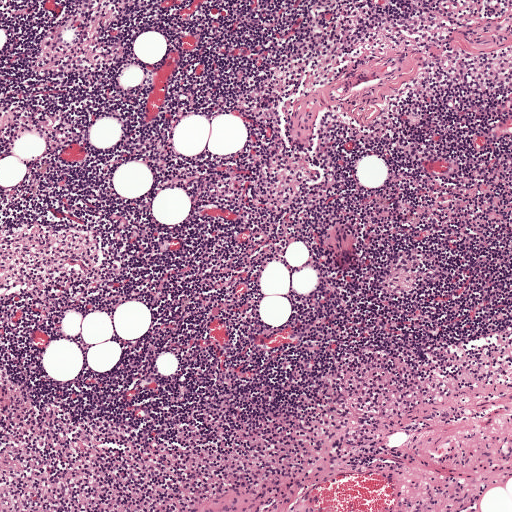
Lymph node section stained with H&E, from a whole-slide image of a breast-cancer sentinel node. Magnification about 5×, about 1 mm across the frame.